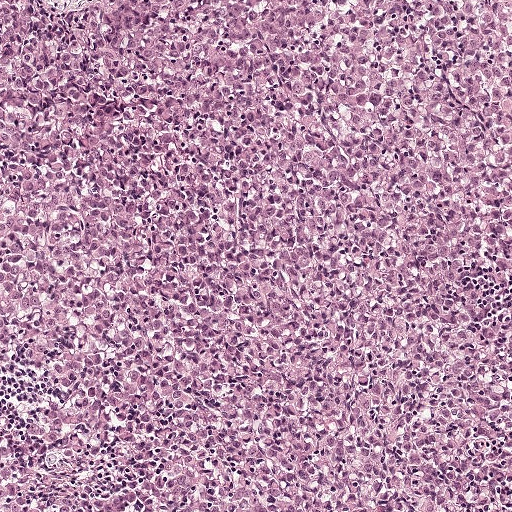
Lymph node section stained with H&E, from a whole-slide image of a breast-cancer sentinel node. Magnification about 10×, about 0.5 mm across the frame.
This field holds annotated metastatic tumour.
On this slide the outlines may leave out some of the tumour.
Metastatic tumour outline, simplified to 7 points and listed clockwise in crop pixels (x, y): (172, 88), (200, 102), (285, 195), (334, 294), (370, 511), (0, 511), (0, 98).
About 50% of the image area is annotated as tumour.